This is a crop of a whole-slide image: an H&E-stained breast-cancer sentinel lymph node section at roughly 10× magnification (the crop spans about 0.5 mm).
Question: 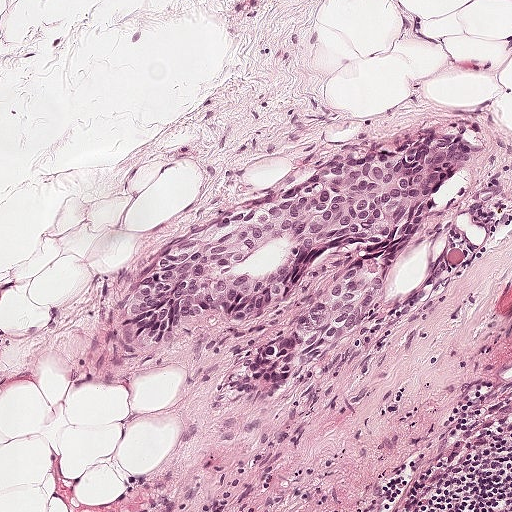
Roughly what share of this field is metastatic tumour?

Choices:
 (A) about 25% to 45%
 (B) none: no tumour is outlined
 (C) about 10% to 20%
 (D) about 50% or more
 (E) about 5% or less

Answer: (C) about 10% to 20%
About 15% of the field is tumour.
Tumour region outline (a closed clockwise path, crop pixels): (448, 132), (478, 137), (483, 150), (423, 204), (384, 299), (293, 388), (234, 400), (225, 379), (361, 264), (360, 245), (320, 251), (276, 311), (244, 332), (190, 330), (160, 353), (124, 336), (126, 290), (169, 247), (225, 228), (378, 146).